Lymph node section stained with H&E, from a whole-slide image of a breast-cancer sentinel node. Magnification about 10×, about 0.5 mm across the frame.
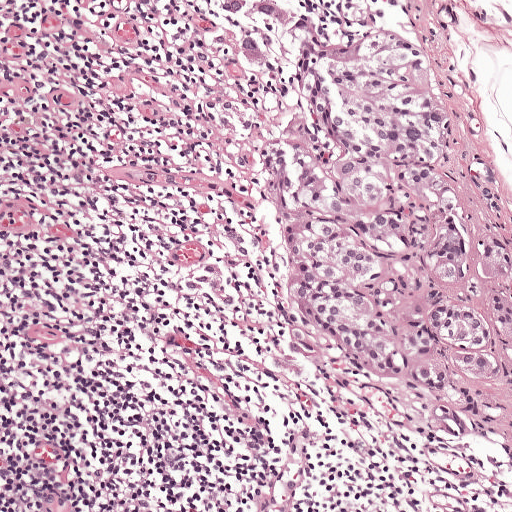
Four metastatic tumour regions, each outlined as a closed clockwise path in crop pixels (x, y), largest first: region 1: (374, 28), (410, 37), (452, 114), (458, 230), (493, 230), (509, 254), (502, 282), (436, 276), (442, 300), (483, 310), (504, 365), (443, 382), (430, 395), (413, 382), (415, 363), (389, 376), (304, 358), (287, 334), (290, 276), (297, 189), (319, 134), (305, 78); region 2: (273, 0), (316, 29), (305, 34), (273, 19), (260, 30), (259, 68), (240, 48), (249, 1); region 3: (214, 262), (227, 286), (210, 291), (191, 292), (182, 279); region 4: (490, 290), (511, 299), (511, 341), (504, 335), (492, 312).
About 20% of this field is tumour.